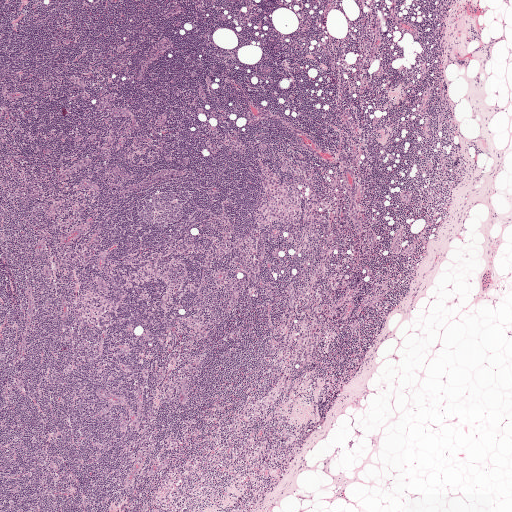
This is a crop of a whole-slide image: an H&E-stained breast-cancer sentinel lymph node section at roughly 2.5× magnification (the crop spans about 2.0 mm).